Image:
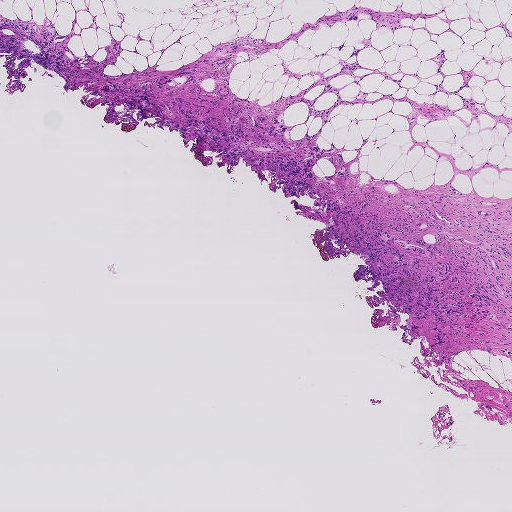
H&E-stained section of a sentinel lymph node (breast cancer), from a whole-slide image, viewed at about 2.5×: the field is about 1.9 mm across.
Question:
Outline the metastatic carcinoma in this image, as closed paths of (x, y) pixel coordinates.
Answer:
One metastatic tumour region; its boundary, reduced to 24 corners and listed clockwise: (386, 179), (423, 190), (448, 183), (482, 200), (511, 199), (511, 341), (470, 338), (430, 348), (431, 315), (412, 321), (386, 299), (381, 282), (374, 292), (365, 287), (371, 281), (356, 283), (352, 272), (366, 264), (331, 243), (325, 230), (331, 220), (308, 193), (315, 184), (343, 189).
Tumour covers about 10% of the frame.